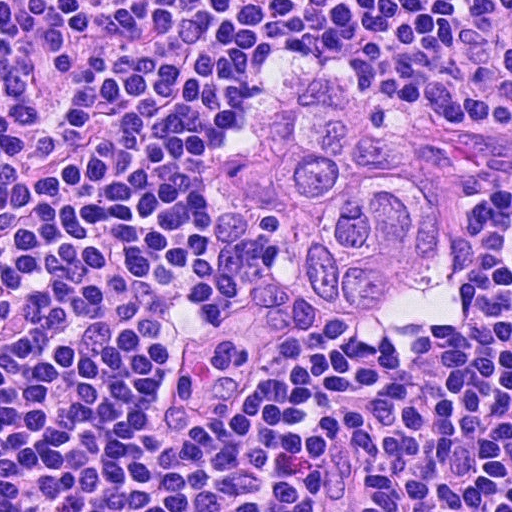
This is a crop of a whole-slide image: an H&E-stained breast-cancer sentinel lymph node section at roughly 40× magnification (the crop spans about 0.12 mm).
Metastatic tumour outline, simplified to 13 points and listed clockwise in crop pixels (x, y): (299, 51), (486, 131), (511, 192), (511, 238), (456, 303), (356, 335), (264, 385), (199, 461), (145, 437), (199, 315), (262, 243), (199, 171), (252, 79).
About 30% of the image area is annotated as tumour.